Image:
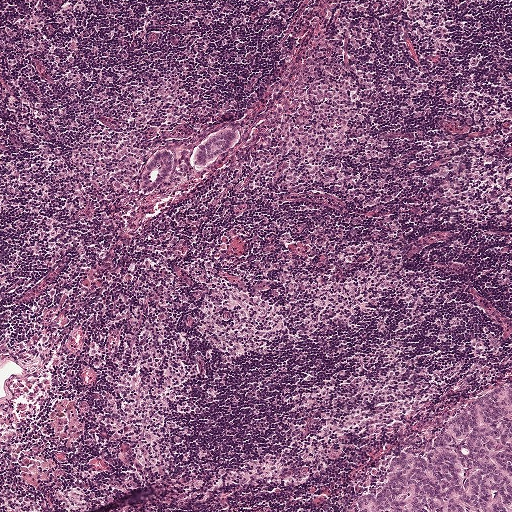
A 1-mm field of an H&E-stained sentinel lymph node from a breast-cancer patient (whole-slide image), shown at about 5×.
Question:
Trace the edge of each tumour region in this crop, as (x, y) pixel points.
Answer:
Boundaries of three metastatic tumour regions, simplified and listed clockwise, largest first: region 1: (511, 377), (511, 511), (349, 511), (354, 498), (375, 485), (399, 451), (442, 414); region 2: (160, 146), (168, 146), (173, 148), (177, 162), (177, 173), (152, 188), (145, 189), (141, 187), (138, 182), (138, 172), (141, 165), (155, 147); region 3: (229, 120), (236, 123), (238, 127), (238, 134), (234, 143), (229, 149), (210, 157), (203, 164), (199, 165), (193, 165), (192, 148), (199, 138), (215, 126).
The annotated tumour makes up about 5% of the crop.